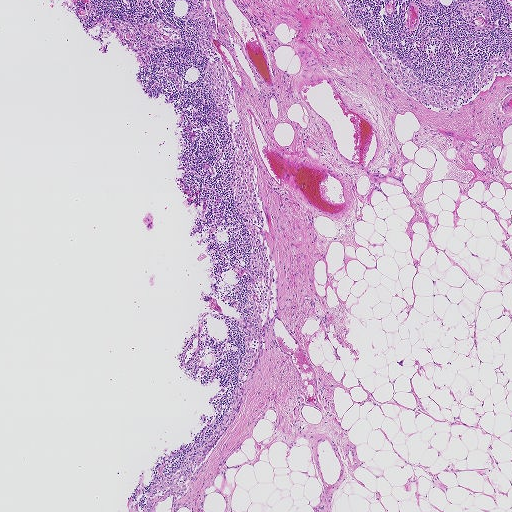
Lymph node section stained with H&E, from a whole-slide image of a breast-cancer sentinel node. Magnification about 2.5×, about 1.9 mm across the frame.
Question: Is there metastatic carcinoma in this field?
Answer: No. No metastatic tumour is outlined in this field.